Question: 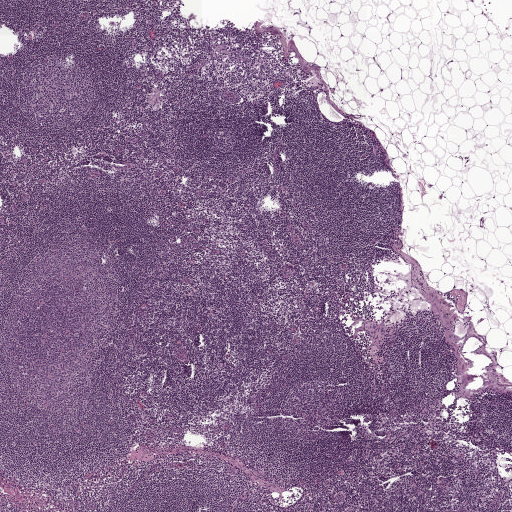
About what magnification does this crop show?

Choices:
 (A) about 40×
 (B) about 5×
 (C) about 10×
 (D) about 20×
 (E) about 2.5×

Answer: (E) about 2.5×
This is a crop of a whole-slide image: an H&E-stained breast-cancer sentinel lymph node section at roughly 2.5× magnification (the crop spans about 2.0 mm).